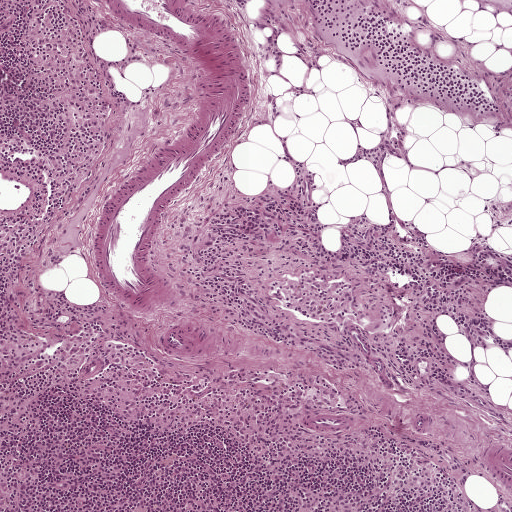
Lymph node section stained with H&E, from a whole-slide image of a breast-cancer sentinel node. Magnification about 5×, about 1 mm across the frame.